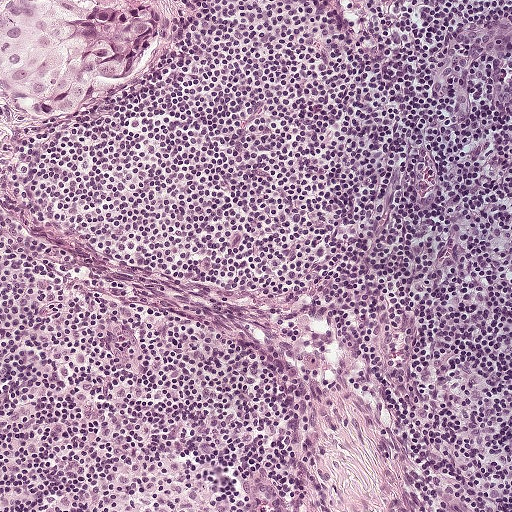
Lymph node section stained with H&E, from a whole-slide image of a breast-cancer sentinel node. Magnification about 10×, about 0.5 mm across the frame.
Question: Which parts of this field are metastatic tumour?
Answer: Metastatic tumour outline, simplified to 11 points and listed clockwise in crop pixels (x, y): (152, 0), (159, 14), (155, 60), (131, 87), (110, 90), (65, 125), (34, 122), (13, 103), (0, 64), (4, 27), (24, 2).
Tumour covers about 5% of the frame.